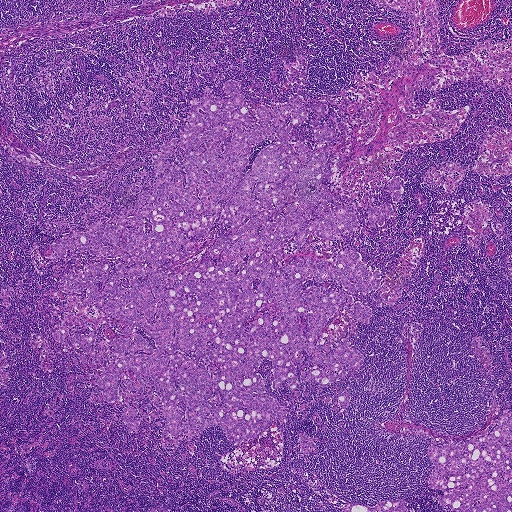
A 1.9-mm field of an H&E-stained sentinel lymph node from a breast-cancer patient (whole-slide image), shown at about 2.5×.
Three metastatic tumour regions, each outlined as a closed clockwise path in crop pixels (x, y), largest first: region 1: (238, 81), (256, 123), (261, 102), (325, 103), (288, 134), (312, 149), (310, 119), (336, 124), (328, 210), (367, 219), (404, 177), (383, 226), (330, 241), (382, 274), (352, 294), (372, 314), (348, 341), (364, 361), (346, 409), (342, 380), (273, 390), (258, 365), (287, 424), (316, 444), (305, 456), (278, 423), (183, 444), (137, 408), (129, 433), (135, 404), (103, 401), (86, 373), (102, 368), (52, 332), (57, 281), (117, 258), (45, 248), (150, 187), (188, 100); region 2: (510, 410), (511, 511), (458, 511), (438, 505), (437, 496), (444, 495), (442, 490), (432, 490), (426, 485), (434, 466), (427, 454), (431, 440), (440, 437), (463, 441), (482, 431), (501, 412); region 3: (396, 499), (401, 499), (405, 501), (408, 510), (408, 511), (342, 511), (341, 510), (343, 505), (347, 503), (361, 502), (370, 506), (374, 506), (378, 503), (387, 500).
About 35% of the image area is annotated as tumour.